Image:
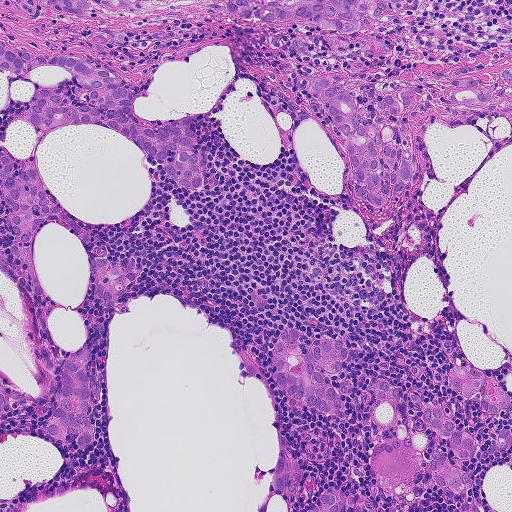
H&E-stained section of a sentinel lymph node (breast cancer), from a whole-slide image, viewed at about 10×: the field is about 0.46 mm across.
Question:
Which parts of this field are metastatic tumour? Answer with the outline of each region, in pixels.
Answer:
Six metastatic tumour regions, each outlined as a closed clockwise path in crop pixels (x, y), largest first: region 1: (0, 0), (419, 0), (364, 31), (394, 38), (406, 63), (511, 46), (511, 112), (424, 114), (412, 130), (418, 187), (386, 210), (353, 194), (320, 105), (241, 42), (168, 60), (134, 97), (144, 121), (201, 115), (195, 143), (209, 178), (197, 191), (115, 131), (48, 133), (14, 119), (11, 153), (36, 152), (46, 190), (94, 240), (94, 256), (136, 262), (122, 314), (98, 304), (88, 257), (56, 222), (35, 237), (46, 302), (30, 293), (5, 208); region 2: (287, 328), (298, 328), (304, 347), (308, 349), (313, 340), (323, 335), (333, 336), (343, 340), (348, 350), (348, 360), (344, 369), (334, 373), (323, 372), (347, 411), (341, 419), (311, 410), (284, 392), (273, 372), (271, 362), (279, 332); region 3: (382, 375), (398, 389), (427, 397), (434, 406), (460, 423), (476, 440), (481, 448), (479, 458), (469, 462), (459, 459), (446, 448), (468, 471), (472, 481), (466, 502), (479, 511), (457, 511), (453, 497), (436, 487), (428, 468), (434, 438), (398, 402), (377, 400), (374, 390); region 4: (454, 366), (465, 366), (476, 368), (496, 378), (511, 401), (511, 406), (507, 412), (486, 414), (477, 411), (454, 390), (446, 373); region 5: (279, 451), (283, 457), (293, 460), (300, 479), (300, 489), (292, 495), (282, 495), (272, 491), (270, 481); region 6: (335, 486), (344, 494), (345, 511), (309, 511), (326, 488).
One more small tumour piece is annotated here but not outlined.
Tumour covers about 30% of the frame.